Lymph node section stained with H&E, from a whole-slide image of a breast-cancer sentinel node. Magnification about 20×, about 0.25 mm across the frame.
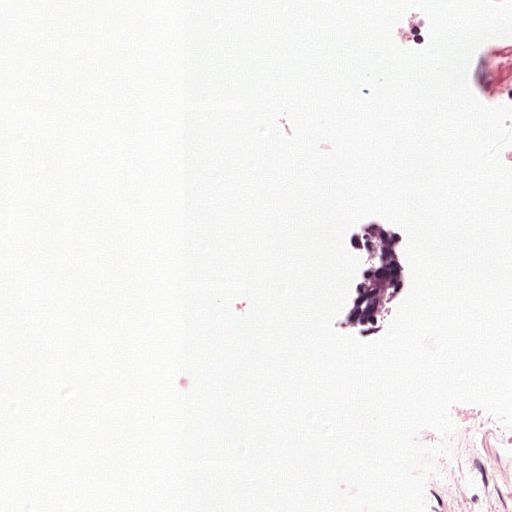
Tumour region outline (a closed clockwise path, crop pixels): (357, 217), (402, 220), (415, 275), (397, 316), (375, 344), (332, 330), (344, 256).
About 5% of the image area is annotated as tumour.